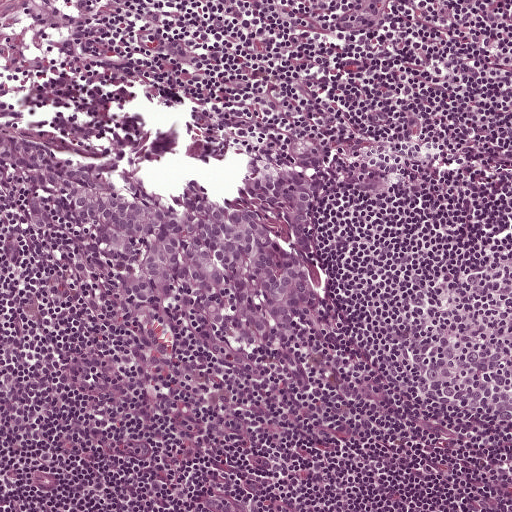
H&E-stained section of a sentinel lymph node (breast cancer), from a whole-slide image, viewed at about 10×: the field is about 0.5 mm across.
Question: Describe where the metastatic carcinoma lies in this crop.
Answer: Tumour region outline (a closed clockwise path, crop pixels): (161, 131), (314, 131), (330, 148), (314, 242), (326, 342), (251, 352), (170, 303), (147, 312), (75, 275), (64, 242), (24, 220), (0, 192), (0, 132), (75, 155), (118, 156).
About 20% of this field is tumour.